H&E-stained section of a sentinel lymph node (breast cancer), from a whole-slide image, viewed at about 5×: the field is about 0.93 mm across.
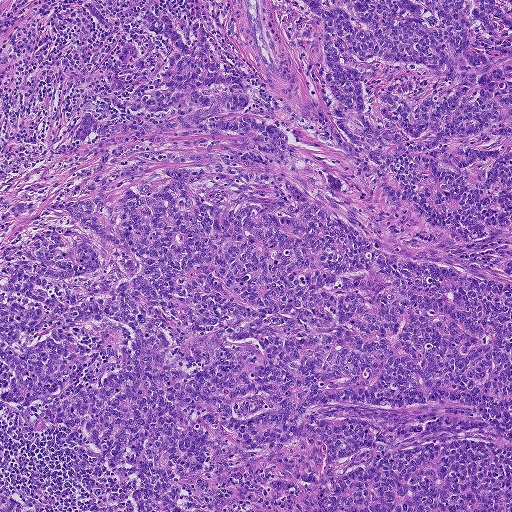
Outlines of two tumour regions, largest first (closed clockwise paths, crop pixels): region 1: (511, 0), (511, 511), (103, 511), (93, 496), (119, 480), (78, 469), (74, 449), (34, 435), (0, 396), (0, 269), (68, 217), (48, 204), (161, 165), (111, 153), (98, 166), (97, 146), (56, 154), (81, 120), (71, 108), (83, 80), (125, 40), (80, 8); region 2: (0, 482), (17, 500), (36, 511), (0, 511).
About 90% of the image area is annotated as tumour.